Question: 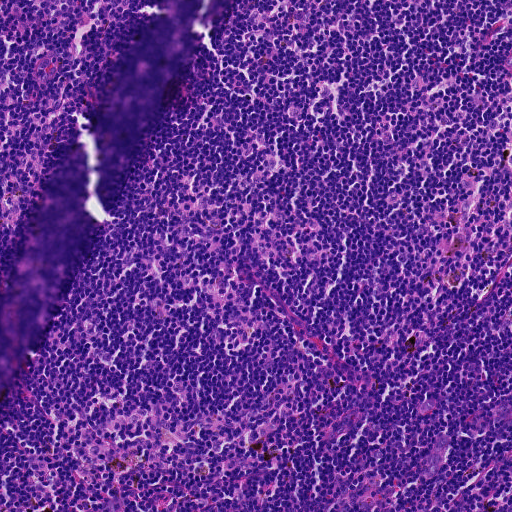
A 0.46-mm field of an H&E-stained sentinel lymph node from a breast-cancer patient (whole-slide image), shown at about 10×.
About how much of this crop is taken up by metastatic carcinoma?

Choices:
 (A) about 25% to 45%
 (B) about 5% or less
 (C) about 50% or more
 (D) none: no tumour is outlined
 (E) about 10% to 20%

Answer: (B) about 5% or less
Under 5% of the field is tumour.
Metastatic tumour outline, simplified to 7 points and listed clockwise in crop pixels (x, y): (440, 433), (449, 436), (438, 465), (438, 475), (431, 481), (423, 475), (424, 465).